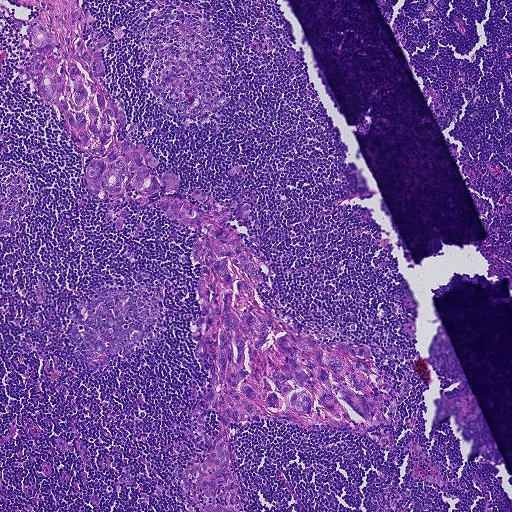
A 0.93-mm field of an H&E-stained sentinel lymph node from a breast-cancer patient (whole-slide image), shown at about 5×.
Metastatic tumour is annotated in this field.
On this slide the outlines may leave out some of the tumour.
The outlined metastatic tumour's edge, as a closed clockwise path of 36 points: (79, 0), (86, 45), (125, 31), (102, 48), (100, 78), (127, 118), (120, 140), (142, 142), (160, 178), (175, 174), (175, 195), (209, 209), (198, 188), (229, 208), (260, 269), (258, 303), (296, 336), (368, 347), (388, 422), (364, 433), (232, 421), (215, 498), (237, 511), (202, 511), (208, 499), (192, 484), (221, 432), (191, 332), (190, 249), (206, 233), (90, 194), (94, 158), (28, 74), (27, 29), (42, 10), (20, 2).
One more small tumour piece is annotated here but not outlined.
The annotated tumour makes up about 15% of the crop.